Image:
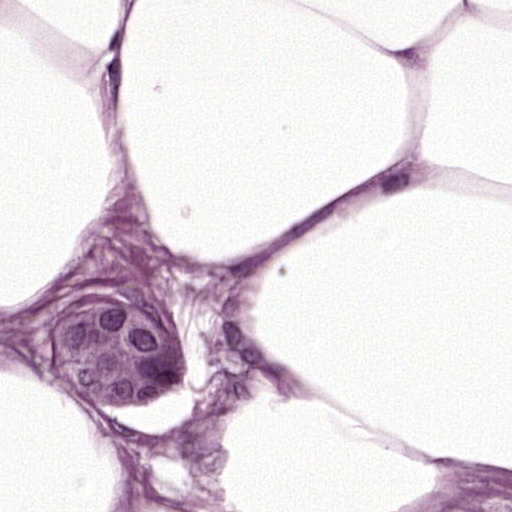
A 0.12-mm field of an H&E-stained sentinel lymph node from a breast-cancer patient (whole-slide image), shown at about 40×.
Question:
Trace the edge of each tumour region in this crop, as (x, y) pixel points.
Answer:
Boundaries of two metastatic tumour regions, simplified and listed clockwise, largest first: region 1: (92, 291), (128, 302), (158, 327), (180, 372), (173, 408), (137, 409), (101, 404), (74, 379), (57, 347), (61, 311); region 2: (511, 499), (511, 511), (455, 511), (475, 506), (505, 500).
About 5% of the image area is annotated as tumour.